H&E-stained section of a sentinel lymph node (breast cancer), from a whole-slide image, viewed at about 2.5×: the field is about 2.0 mm across.
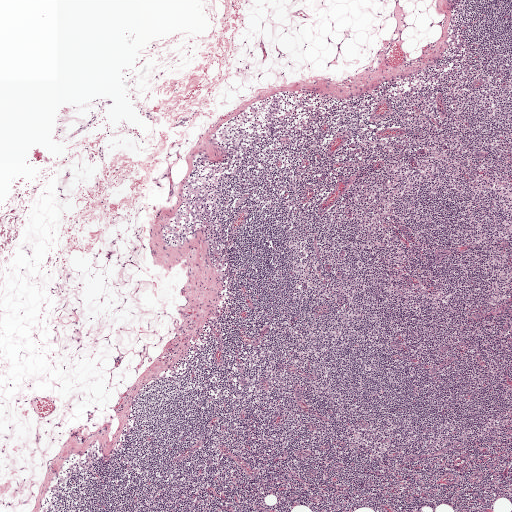
Metastatic tumour outline, simplified to 6 points and listed clockwise in crop pixels (x, y): (185, 117), (190, 118), (188, 123), (180, 126), (173, 127), (173, 125).
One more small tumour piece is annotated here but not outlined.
Under 5% of the image area is annotated as tumour.